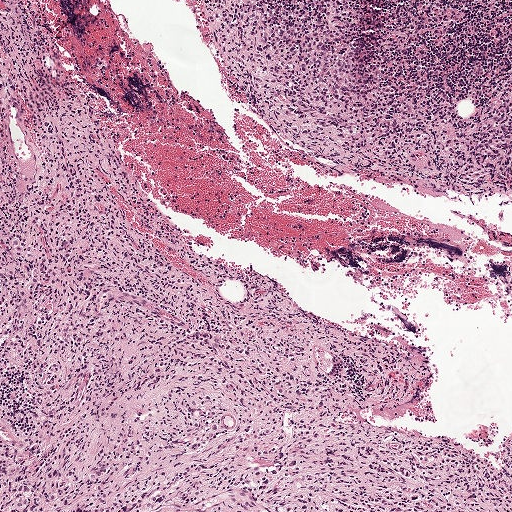
Lymph node section stained with H&E, from a whole-slide image of a breast-cancer sentinel node. Magnification about 5×, about 1 mm across the frame.
Metastatic tumour is annotated in this field.
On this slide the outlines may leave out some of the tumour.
Boundaries of two metastatic tumour regions, simplified and listed clockwise, largest first: region 1: (0, 0), (23, 3), (137, 208), (279, 293), (346, 418), (435, 457), (511, 444), (511, 511), (0, 511); region 2: (399, 0), (450, 21), (450, 41), (418, 69), (420, 80), (444, 106), (511, 90), (511, 204), (444, 203), (281, 154), (225, 77), (205, 3).
About 60% of the image area is annotated as tumour.